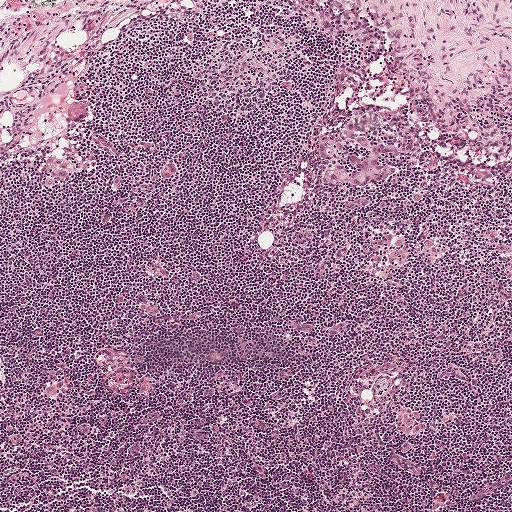
Lymph node section stained with H&E, from a whole-slide image of a breast-cancer sentinel node. Magnification about 5×, about 1 mm across the frame.
Question: Which parts of this field are metastatic tumour? Answer with the outline of each region, in pixels.
Answer: Metastatic tumour outline, simplified to 20 points and listed clockwise in crop pixels (x, y): (366, 121), (371, 140), (384, 141), (403, 150), (397, 154), (390, 151), (383, 153), (385, 162), (399, 165), (399, 171), (388, 180), (366, 184), (350, 182), (334, 184), (323, 180), (325, 162), (316, 143), (332, 131), (341, 131), (349, 122).
Under 5% of this field is tumour.